Question: 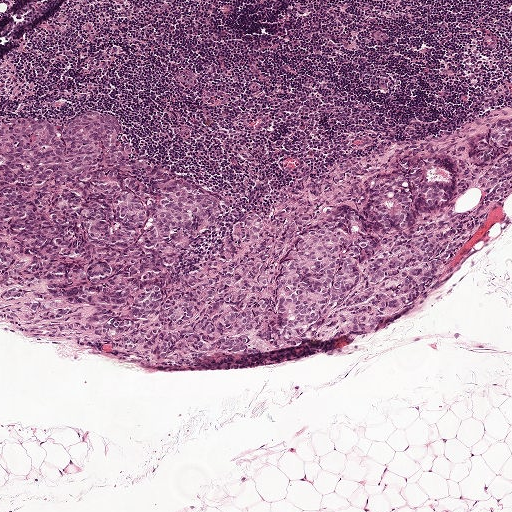
This is a crop of a whole-slide image: an H&E-stained breast-cancer sentinel lymph node section at roughly 5× magnification (the crop spans about 1 mm).
About how much of this crop is taken up by metastatic carcinoma?

Choices:
 (A) none: no tumour is outlined
 (B) about 25% to 45%
 (C) about 5% or less
 (D) about 50% or more
 (E) about 10% to 20%

Answer: (B) about 25% to 45%
About 30% of the field is tumour.
Tumour region outline (a closed clockwise path, crop pixels): (17, 116), (60, 133), (112, 116), (117, 148), (228, 201), (183, 277), (341, 164), (412, 145), (458, 178), (471, 139), (511, 118), (509, 188), (463, 192), (452, 210), (486, 209), (472, 236), (363, 329), (159, 361), (83, 328), (93, 304), (42, 279), (1, 296), (0, 122).